Lymph node section stained with H&E, from a whole-slide image of a breast-cancer sentinel node. Magnification about 5×, about 0.93 mm across the frame.
Image:
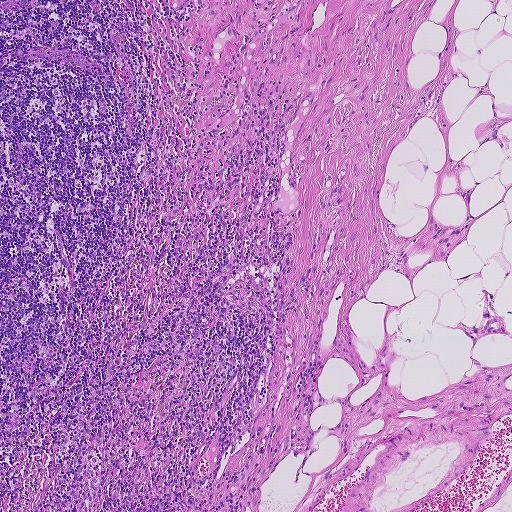
Question:
Does this lymph node field contain metastatic tumour?
Answer:
No: no metastatic tumour is outlined anywhere in this field.